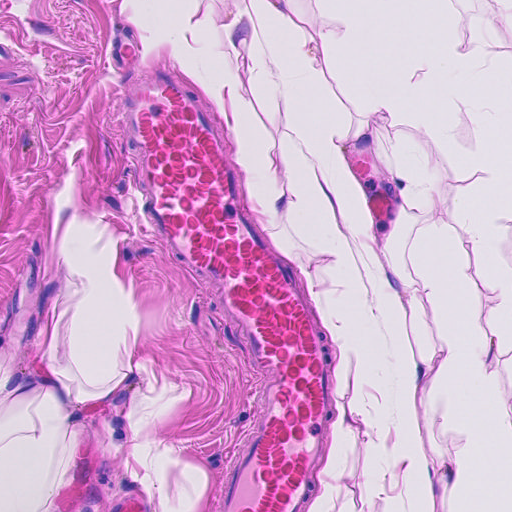
A 0.23-mm field of an H&E-stained sentinel lymph node from a breast-cancer patient (whole-slide image), shown at about 20×.